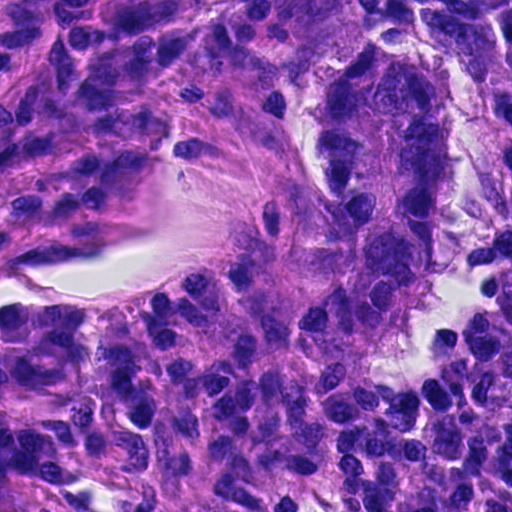
A 0.12-mm field of an H&E-stained sentinel lymph node from a breast-cancer patient (whole-slide image), shown at about 40×.
Tumour region outline (a closed clockwise path, crop pixels): (227, 0), (419, 0), (466, 47), (482, 114), (470, 252), (448, 313), (412, 367), (359, 408), (306, 511), (0, 511), (0, 258), (116, 209), (167, 81).
About 70% of the image area is annotated as tumour.